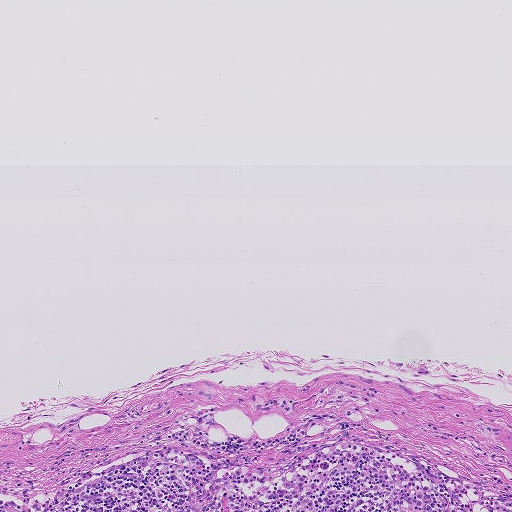
Lymph node section stained with H&E, from a whole-slide image of a breast-cancer sentinel node. Magnification about 5×, about 0.93 mm across the frame.
Tumour region outline (a closed clockwise path, crop pixels): (203, 382), (212, 384), (216, 388), (216, 397), (214, 403), (205, 404), (197, 403), (193, 391), (196, 384).
Under 5% of this field is tumour.